Question: 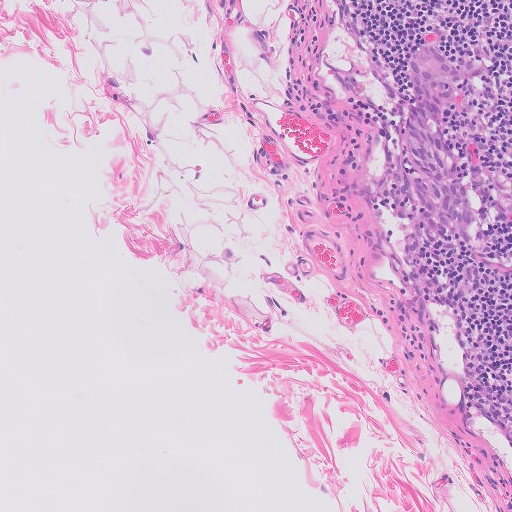
This is a crop of a whole-slide image: an H&E-stained breast-cancer sentinel lymph node section at roughly 10× magnification (the crop spans about 0.51 mm).
About how much of this crop is taken up by metastatic carcinoma?

Choices:
 (A) none: no tumour is outlined
 (B) about 10% to 20%
 (C) about 50% or more
 (D) about 5% or less
 (E) about 25% to 45%

Answer: (D) about 5% or less
About 5% of the field is tumour.
Tumour region outline (a closed clockwise path, crop pixels): (432, 42), (456, 60), (465, 74), (465, 90), (450, 119), (474, 212), (464, 241), (447, 245), (418, 236), (399, 191), (400, 142), (417, 44).